Question: 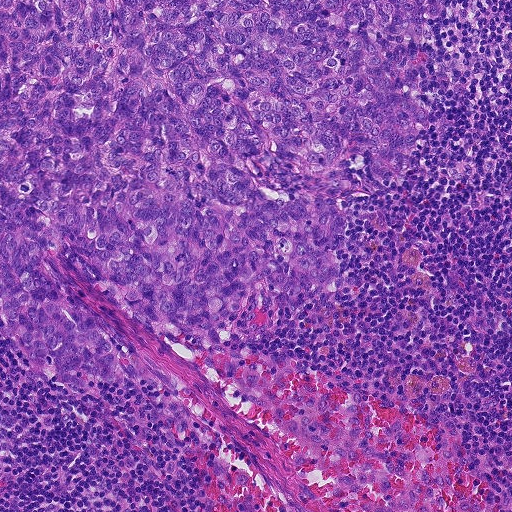
H&E-stained section of a sentinel lymph node (breast cancer), from a whole-slide image, viewed at about 10×: the field is about 0.46 mm across.
About how much of this crop is taken up by metastatic carcinoma?

Choices:
 (A) about 50% or more
 (B) about 5% or less
 (C) about 25% to 45%
 (D) none: no tumour is outlined
 (E) about 10% to 20%

Answer: (A) about 50% or more
About 50% of the field is tumour.
Metastatic tumour outline, simplified to 20 points and listed clockwise in crop pixels (x, y): (0, 0), (441, 0), (424, 20), (436, 40), (384, 56), (442, 116), (405, 180), (372, 178), (362, 152), (316, 193), (354, 210), (329, 241), (343, 287), (196, 342), (40, 257), (169, 380), (157, 392), (132, 375), (69, 390), (0, 339).